Lymph node section stained with H&E, from a whole-slide image of a breast-cancer sentinel node. Magnification about 10×, about 0.5 mm across the frame.
Image:
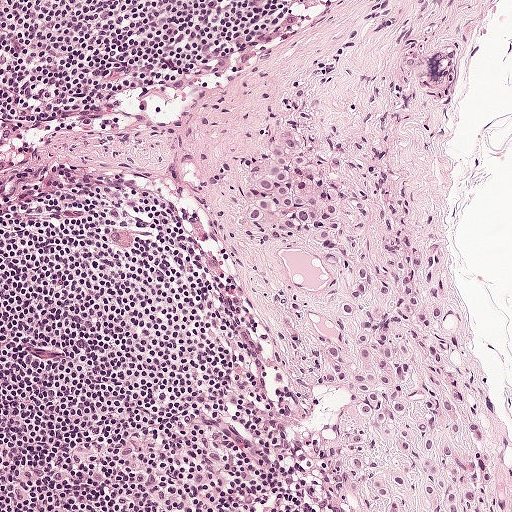
Question:
Does this lymph node field contain metastatic tumour?
Answer:
Yes.
The outlined metastatic tumour's edge, as a closed clockwise path of 20 points: (278, 130), (327, 151), (364, 205), (414, 214), (434, 230), (445, 267), (442, 321), (475, 364), (478, 418), (506, 511), (382, 511), (346, 472), (349, 398), (314, 352), (335, 324), (324, 304), (335, 276), (292, 244), (236, 227), (246, 167).
About 20% of the image area is annotated as tumour.